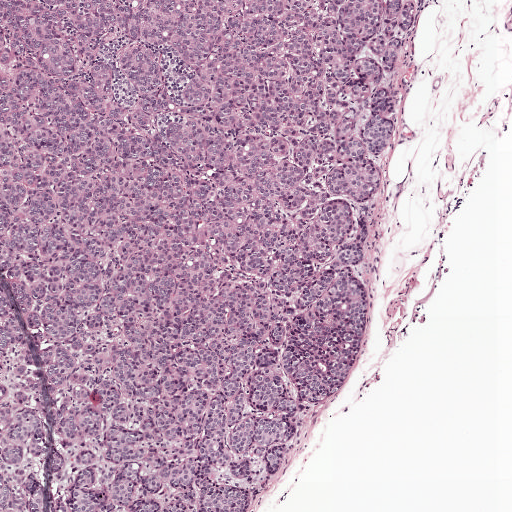
Lymph node section stained with H&E, from a whole-slide image of a breast-cancer sentinel node. Magnification about 5×, about 1 mm across the frame.
The outlined metastatic tumour's edge, as a closed clockwise path of 20 points: (0, 0), (416, 4), (400, 66), (381, 76), (397, 127), (371, 155), (383, 185), (367, 210), (364, 259), (352, 267), (367, 294), (360, 349), (341, 388), (301, 412), (277, 477), (224, 470), (218, 482), (249, 487), (246, 510), (0, 511).
The annotated tumour makes up about 70% of the crop.